Image:
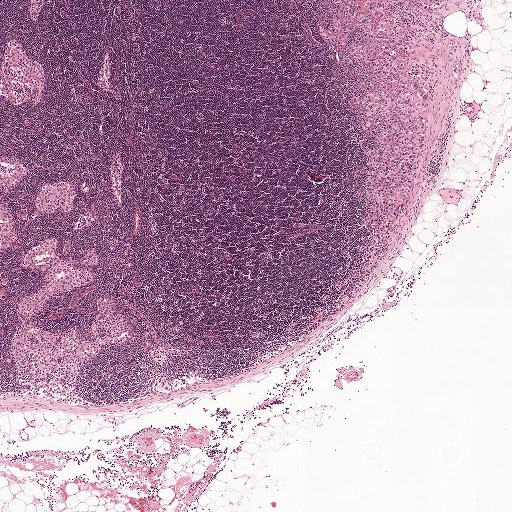
This is a crop of a whole-slide image: an H&E-stained breast-cancer sentinel lymph node section at roughly 2.5× magnification (the crop spans about 2.0 mm).
Question:
Does this lymph node field contain metastatic tumour?
Answer:
Yes.
Outlines of two tumour regions, largest first (closed clockwise paths, crop pixels): region 1: (377, 28), (408, 43), (412, 54), (405, 64), (423, 67), (432, 103), (408, 201), (377, 270), (354, 292), (376, 233), (364, 223), (367, 204), (357, 193), (365, 184), (366, 153), (392, 120), (388, 115), (367, 127), (354, 106), (351, 99), (377, 81), (369, 63), (346, 49), (351, 40); region 2: (365, 0), (377, 0), (383, 4), (385, 8), (385, 18), (381, 19), (374, 16), (365, 7).
About 5% of this field is tumour.